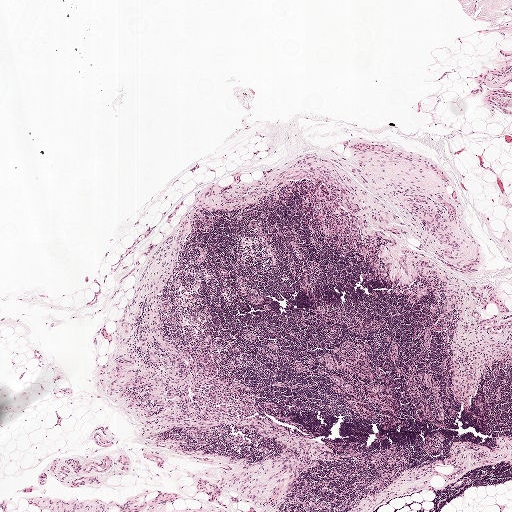
This is a crop of a whole-slide image: an H&E-stained breast-cancer sentinel lymph node section at roughly 2.5× magnification (the crop spans about 2.0 mm).